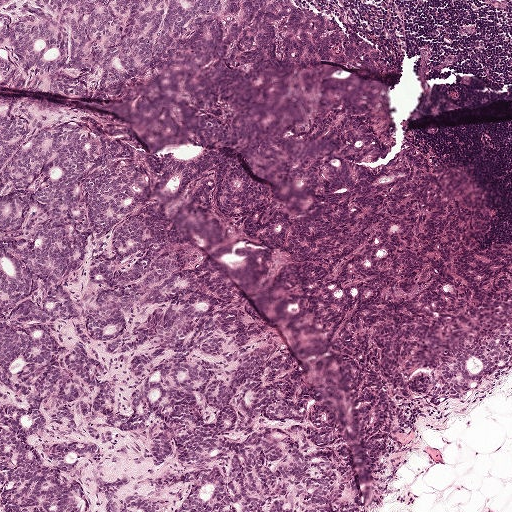
H&E-stained section of a sentinel lymph node (breast cancer), from a whole-slide image, viewed at about 5×: the field is about 1 mm across.
Question: Describe where the metastatic carcinoma lies in this crop.
Answer: Metastatic tumour outline, simplified to 34 points and listed clockwise in crop pixels (x, y): (0, 0), (316, 2), (371, 44), (382, 68), (394, 118), (468, 170), (495, 188), (506, 197), (511, 203), (511, 290), (436, 317), (393, 360), (419, 374), (511, 329), (511, 359), (376, 428), (249, 239), (128, 165), (279, 339), (356, 511), (0, 511), (0, 101), (108, 117), (152, 154), (222, 146), (298, 213), (322, 209), (392, 116), (378, 69), (373, 66), (291, 59), (237, 12), (100, 87), (3, 83).
About 65% of this field is tumour.